A 0.5-mm field of an H&E-stained sentinel lymph node from a breast-cancer patient (whole-slide image), shown at about 10×.
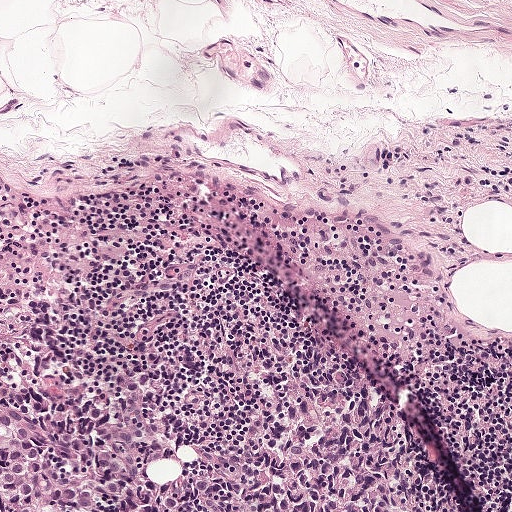
Metastatic tumour outline, simplified to 6 points and listed clockwise in crop pixels (x, y): (109, 205), (191, 222), (243, 258), (449, 511), (0, 511), (0, 217).
About 35% of the image area is annotated as tumour.